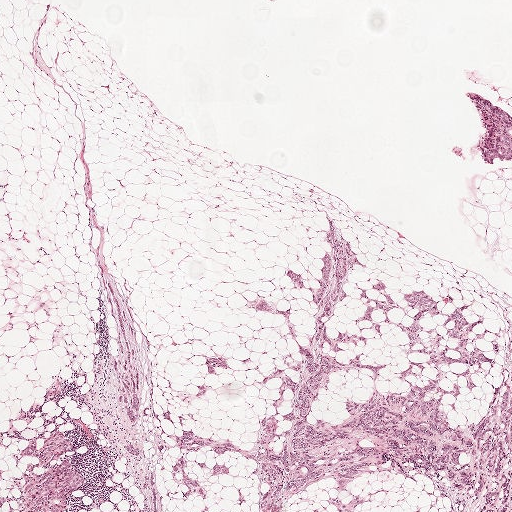
A 2.0-mm field of an H&E-stained sentinel lymph node from a breast-cancer patient (whole-slide image), shown at about 2.5×.
This field holds annotated metastatic tumour.
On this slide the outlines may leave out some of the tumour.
Boundaries of four metastatic tumour regions, simplified and listed clockwise, largest first: region 1: (317, 210), (338, 214), (473, 300), (511, 304), (511, 511), (245, 511), (247, 377), (265, 318), (268, 255), (290, 225); region 2: (96, 169), (110, 176), (139, 266), (154, 508), (0, 511), (0, 419), (58, 356); region 3: (469, 91), (480, 94), (510, 112), (511, 115), (511, 161), (506, 161), (499, 159), (498, 164), (492, 164), (480, 160), (480, 150), (474, 146), (482, 136), (483, 130), (480, 118), (475, 108), (467, 100), (466, 95); region 4: (458, 145), (462, 148), (464, 152), (464, 157), (464, 159), (458, 159), (449, 153), (450, 149), (455, 146).
About 40% of the image area is annotated as tumour.